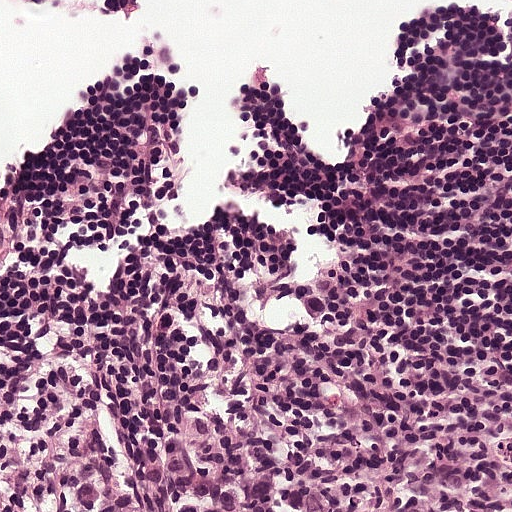
A 0.25-mm field of an H&E-stained sentinel lymph node from a breast-cancer patient (whole-slide image), shown at about 20×.
The outlined metastatic tumour's edge, as a closed clockwise path of 9 points: (2, 344), (137, 347), (222, 400), (280, 400), (368, 373), (406, 373), (506, 410), (511, 511), (0, 511).
The annotated tumour makes up about 25% of the crop.